A 1.9-mm field of an H&E-stained sentinel lymph node from a breast-cancer patient (whole-slide image), shown at about 2.5×.
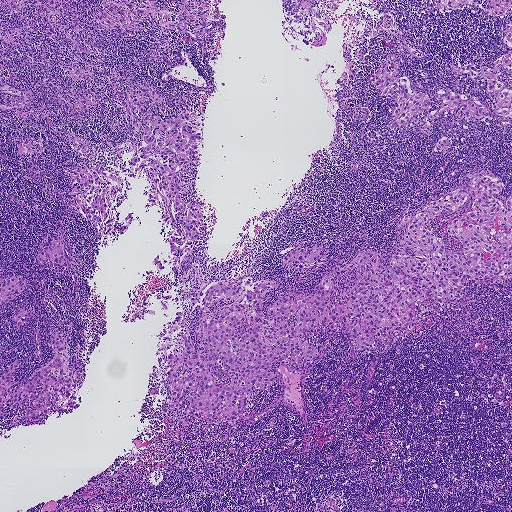
Outlines of the eight largest metastatic tumour regions, each a closed clockwise path in crop pixels (x, y), largest first: region 1: (472, 171), (498, 176), (492, 196), (511, 193), (511, 279), (466, 278), (454, 302), (428, 291), (412, 328), (351, 353), (342, 321), (304, 332), (314, 358), (273, 361), (272, 383), (246, 396), (232, 424), (204, 420), (193, 390), (166, 393), (178, 332), (207, 354), (195, 333), (209, 281), (273, 280), (261, 316), (273, 326), (271, 302), (312, 295), (330, 269), (326, 310), (342, 304), (358, 254), (376, 251), (381, 271), (415, 253), (398, 243), (402, 216); region 2: (0, 0), (221, 0), (202, 47), (158, 34), (172, 68), (151, 59), (158, 41), (138, 31), (114, 57), (109, 44), (101, 61), (81, 52), (108, 73), (87, 81), (91, 109), (32, 122), (42, 131), (46, 159), (19, 157), (14, 138), (42, 135), (2, 109); region 3: (144, 83), (168, 90), (166, 114), (156, 106), (151, 110), (162, 120), (180, 112), (200, 114), (200, 165), (180, 171), (188, 191), (179, 197), (206, 203), (201, 216), (209, 218), (209, 234), (174, 265), (171, 225), (160, 226), (159, 207), (146, 207), (144, 169), (133, 177), (122, 172), (127, 184), (110, 208), (111, 233), (133, 212), (128, 229), (104, 241), (91, 221), (64, 203), (72, 199), (69, 171), (87, 158), (114, 173), (130, 168), (137, 129), (124, 110), (128, 91); region 4: (390, 60), (396, 61), (400, 69), (395, 76), (405, 75), (413, 85), (429, 95), (435, 109), (442, 106), (442, 102), (435, 96), (440, 88), (447, 87), (469, 97), (475, 95), (483, 102), (487, 110), (485, 116), (465, 118), (462, 112), (459, 111), (455, 115), (447, 110), (433, 118), (429, 134), (419, 131), (418, 128), (422, 123), (418, 119), (404, 125), (386, 126), (391, 118), (392, 108), (398, 106), (398, 102), (392, 94), (379, 95), (376, 92), (374, 71); region 5: (53, 327), (65, 343), (66, 348), (61, 353), (64, 373), (66, 375), (71, 371), (71, 393), (80, 396), (81, 399), (81, 403), (77, 398), (73, 400), (79, 404), (78, 407), (73, 409), (68, 406), (65, 399), (54, 402), (35, 424), (25, 423), (28, 418), (25, 410), (29, 404), (10, 408), (11, 400), (8, 399), (0, 408), (0, 376), (9, 364), (17, 359), (20, 362), (12, 375), (15, 382), (11, 388), (11, 392), (16, 386), (26, 384), (57, 353), (48, 341); region 6: (282, 0), (338, 0), (335, 3), (338, 6), (337, 10), (327, 9), (326, 13), (321, 14), (321, 18), (329, 17), (332, 29), (330, 33), (322, 30), (327, 37), (325, 45), (321, 46), (306, 45), (301, 38), (304, 36), (293, 32), (295, 41), (292, 39), (282, 12); region 7: (511, 49), (511, 82), (504, 69), (500, 68), (496, 73), (497, 77), (502, 81), (503, 87), (511, 90), (511, 104), (510, 106), (511, 110), (511, 118), (508, 118), (496, 115), (493, 113), (496, 97), (488, 91), (489, 82), (487, 79), (484, 78), (474, 80), (469, 76), (471, 73), (462, 73), (462, 75), (459, 76), (453, 73), (454, 70), (468, 65), (477, 69), (483, 67), (489, 69), (492, 67), (493, 62); region 8: (60, 221), (72, 250), (71, 257), (76, 263), (70, 261), (76, 278), (76, 288), (70, 280), (66, 264), (64, 270), (58, 273), (48, 260), (43, 265), (38, 262), (36, 257), (41, 249), (48, 245), (51, 236), (58, 236), (57, 226).
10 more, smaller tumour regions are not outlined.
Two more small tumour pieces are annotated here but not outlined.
Tumour covers about 30% of the frame.